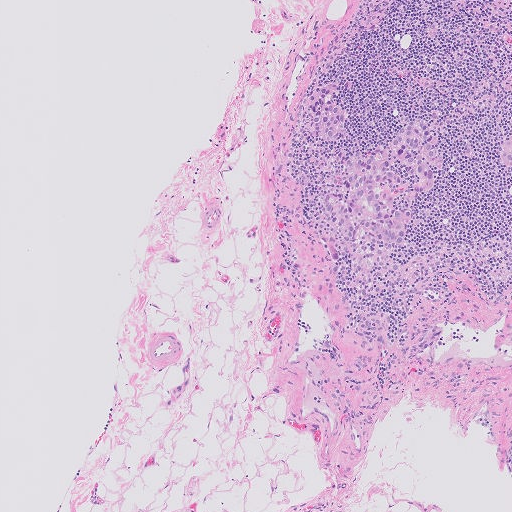
H&E-stained section of a sentinel lymph node (breast cancer), from a whole-slide image, viewed at about 5×: the field is about 1.0 mm across.
Question: Where is the metastatic tumour in this field?
Answer: Boundaries of three metastatic tumour regions, simplified and listed clockwise, largest first: region 1: (410, 118), (423, 118), (434, 132), (442, 157), (429, 191), (411, 203), (398, 199), (397, 206), (410, 211), (405, 246), (393, 248), (365, 240), (349, 249), (343, 246), (336, 264), (330, 262), (322, 249), (339, 239), (322, 209), (322, 195), (342, 190), (343, 163), (352, 153), (386, 144); region 2: (328, 82), (336, 82), (339, 86), (334, 98), (345, 105), (346, 120), (344, 126), (330, 142), (324, 142), (317, 139), (307, 128), (307, 121), (300, 109), (299, 102), (309, 90), (315, 86); region 3: (511, 135), (511, 168), (504, 166), (499, 162), (498, 156), (500, 149), (504, 142), (509, 136).
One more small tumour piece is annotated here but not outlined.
About 5% of the image area is annotated as tumour.